Question: 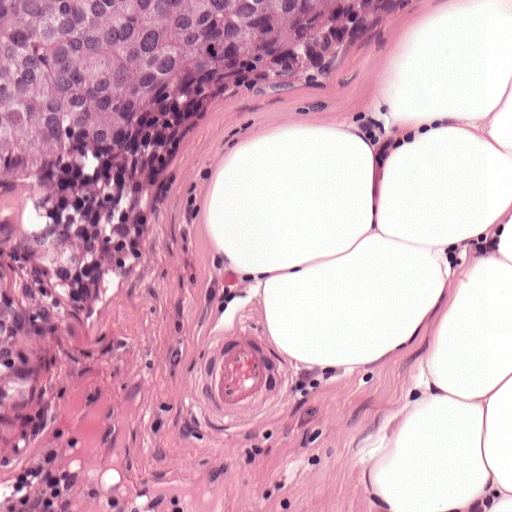
Lymph node section stained with H&E, from a whole-slide image of a breast-cancer sentinel node. Magnification about 20×, about 0.25 mm across the frame.
Roughly what share of this field is metastatic tumour?

Choices:
 (A) about 5% or less
 (B) about 25% to 45%
 (C) about 10% to 20%
 (D) about 50% or more
 (E) none: no tumour is outlined

Answer: (B) about 25% to 45%
About 25% of the field is tumour.
One metastatic tumour region; its boundary, reduced to 8 corners and listed clockwise: (0, 0), (369, 0), (321, 40), (190, 108), (138, 161), (99, 224), (40, 434), (1, 497).